Image:
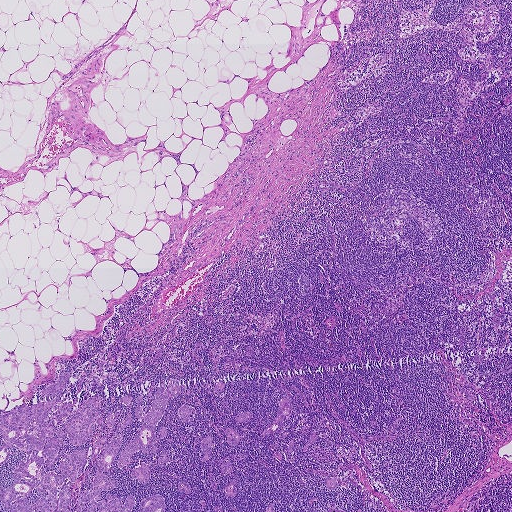
H&E-stained section of a sentinel lymph node (breast cancer), from a whole-slide image, viewed at about 2.5×: the field is about 1.9 mm across.
Question:
Is there metastatic carcinoma in this field?
Answer:
Yes.
The eight largest tumour regions' boundaries, simplified and listed clockwise, largest first: region 1: (62, 366), (72, 373), (60, 396), (71, 401), (70, 414), (92, 395), (100, 404), (90, 439), (73, 445), (66, 426), (64, 439), (54, 436), (65, 450), (51, 468), (28, 467), (39, 479), (61, 474), (63, 454), (85, 450), (82, 475), (55, 486), (70, 490), (68, 511), (9, 511), (0, 501), (0, 486), (10, 485), (27, 458), (25, 446), (21, 453), (14, 444), (0, 465), (0, 414), (56, 397), (42, 389); region 2: (122, 434), (122, 443), (114, 462), (109, 471), (102, 472), (118, 481), (119, 485), (111, 490), (101, 491), (100, 499), (96, 500), (96, 502), (106, 500), (107, 494), (114, 494), (117, 497), (132, 494), (135, 499), (131, 511), (73, 511), (79, 496), (91, 487), (92, 479), (96, 468), (95, 462), (104, 447); region 3: (176, 379), (179, 387), (179, 392), (176, 396), (169, 395), (156, 429), (157, 443), (155, 445), (158, 449), (156, 454), (153, 454), (150, 448), (146, 452), (138, 451), (134, 453), (131, 462), (124, 467), (119, 468), (117, 463), (117, 455), (132, 440), (145, 421), (142, 422), (138, 420), (134, 413), (137, 397), (142, 396), (139, 405), (144, 416), (155, 400), (154, 395), (157, 387), (160, 387), (161, 384), (166, 389), (168, 381); region 4: (286, 395), (288, 396), (290, 401), (290, 414), (283, 420), (281, 428), (272, 434), (264, 435), (262, 434), (263, 431), (276, 417), (281, 398); region 5: (156, 494), (159, 494), (161, 495), (163, 497), (164, 502), (164, 511), (139, 511), (139, 507), (140, 502), (144, 498), (147, 498); region 6: (143, 462), (149, 464), (149, 476), (147, 482), (139, 482), (137, 479), (133, 479), (130, 476), (130, 469), (138, 467); region 7: (185, 405), (190, 406), (195, 411), (193, 419), (192, 421), (186, 422), (181, 421), (179, 420), (178, 412), (180, 407); region 8: (207, 435), (212, 437), (212, 440), (210, 447), (212, 455), (208, 459), (201, 461), (200, 459), (203, 456), (200, 451), (199, 443).
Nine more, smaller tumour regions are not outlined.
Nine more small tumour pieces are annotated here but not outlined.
Tumour covers about 5% of the frame.